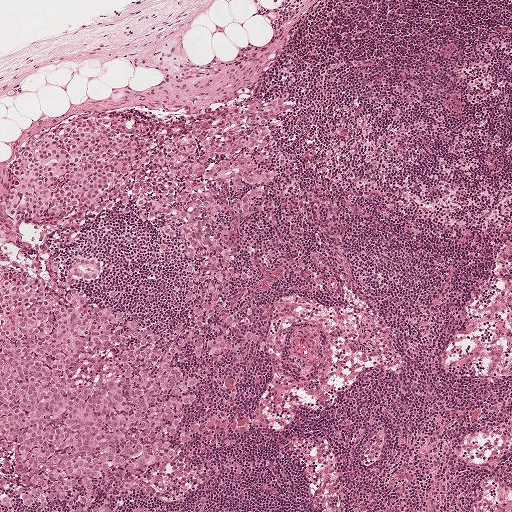
This is a crop of a whole-slide image: an H&E-stained breast-cancer sentinel lymph node section at roughly 5× magnification (the crop spans about 1 mm).
Outlines of three tumour regions, largest first (closed clockwise paths, crop pixels): region 1: (78, 256), (98, 261), (97, 276), (77, 287), (160, 338), (180, 339), (174, 366), (197, 378), (185, 391), (196, 401), (168, 438), (172, 458), (107, 472), (98, 511), (30, 509), (19, 501), (20, 484), (0, 470), (0, 268), (48, 280); region 2: (247, 101), (294, 107), (267, 125), (258, 163), (271, 178), (248, 212), (230, 206), (246, 186), (210, 187), (211, 236), (248, 276), (229, 282), (236, 323), (224, 356), (192, 359), (179, 248), (130, 208), (65, 228), (5, 218), (10, 160), (40, 128), (107, 108), (181, 119); region 3: (5, 496), (9, 497), (11, 499), (12, 505), (12, 511), (0, 511), (0, 499), (1, 499), (2, 497).
The annotated tumour makes up about 25% of the crop.